H&E-stained section of a sentinel lymph node (breast cancer), from a whole-slide image, viewed at about 5×: the field is about 1 mm across.
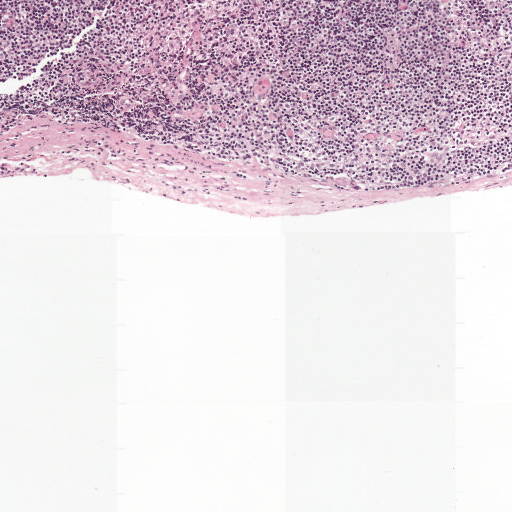
The outlined metastatic tumour's edge, as a closed clockwise path of 11 points: (329, 175), (333, 176), (334, 180), (339, 177), (345, 177), (351, 178), (357, 181), (361, 187), (361, 190), (352, 190), (328, 181).
Tumour covers under 5% of the frame.